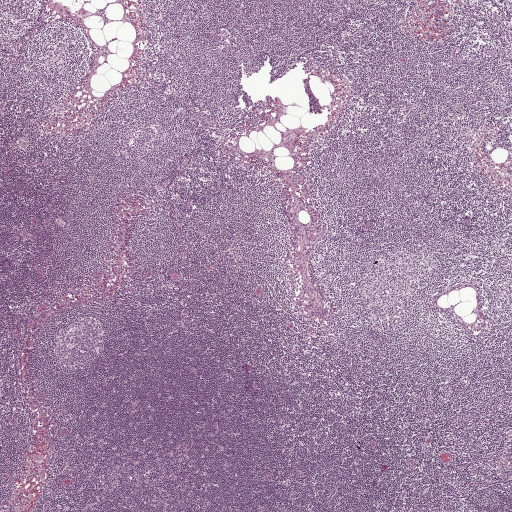
A 2.0-mm field of an H&E-stained sentinel lymph node from a breast-cancer patient (whole-slide image), shown at about 2.5×.